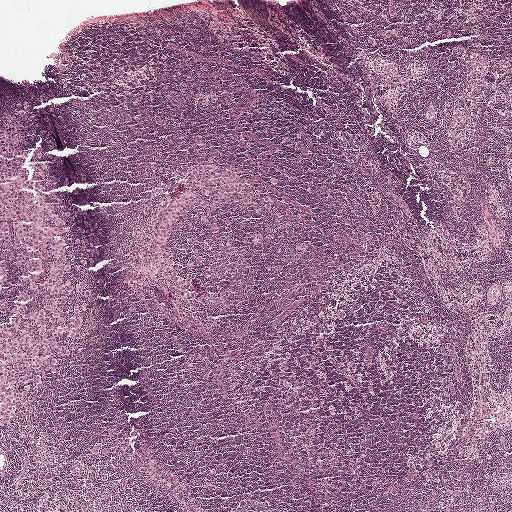
H&E-stained section of a sentinel lymph node (breast cancer), from a whole-slide image, viewed at about 2.5×: the field is about 2.0 mm across.
Metastatic tumour is annotated in this field.
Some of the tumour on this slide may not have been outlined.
Boundaries of two metastatic tumour regions, simplified and listed clockwise, largest first: region 1: (0, 124), (34, 142), (54, 181), (54, 193), (73, 220), (68, 226), (67, 255), (74, 277), (91, 298), (71, 358), (33, 400), (16, 434), (1, 431); region 2: (195, 161), (213, 162), (220, 167), (230, 164), (258, 180), (272, 213), (294, 237), (290, 244), (285, 238), (280, 243), (271, 236), (268, 247), (262, 244), (252, 249), (249, 239), (261, 234), (272, 222), (266, 214), (256, 220), (240, 207), (220, 222), (216, 238), (197, 226), (193, 229), (197, 248), (177, 234), (166, 237), (168, 244), (186, 250), (200, 262), (181, 277), (181, 280), (190, 278), (194, 314), (183, 310), (146, 270), (147, 248).
The annotated tumour makes up about 10% of the crop.